Question: 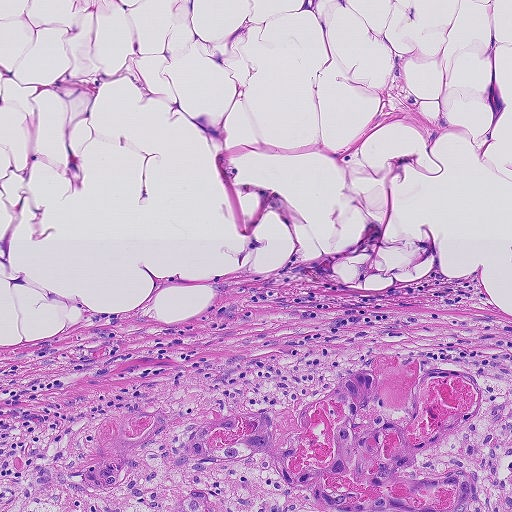
H&E-stained section of a sentinel lymph node (breast cancer), from a whole-slide image, viewed at about 10×: the field is about 0.46 mm across.
About how much of this crop is taken up by metastatic carcinoma?

Choices:
 (A) about 25% to 45%
 (B) about 5% or less
 (C) none: no tumour is outlined
 (D) about 50% or more
 (E) about 10% to 20%

Answer: (E) about 10% to 20%
About 20% of the field is tumour.
The outlined metastatic tumour's edge, as a closed clockwise path of 18 points: (374, 352), (425, 356), (421, 375), (474, 373), (491, 355), (511, 354), (511, 511), (17, 511), (34, 465), (82, 452), (109, 411), (132, 402), (204, 417), (269, 399), (300, 405), (322, 395), (338, 370), (368, 368).